This is a crop of a whole-slide image: an H&E-stained breast-cancer sentinel lymph node section at roughly 2.5× magnification (the crop spans about 2.0 mm).
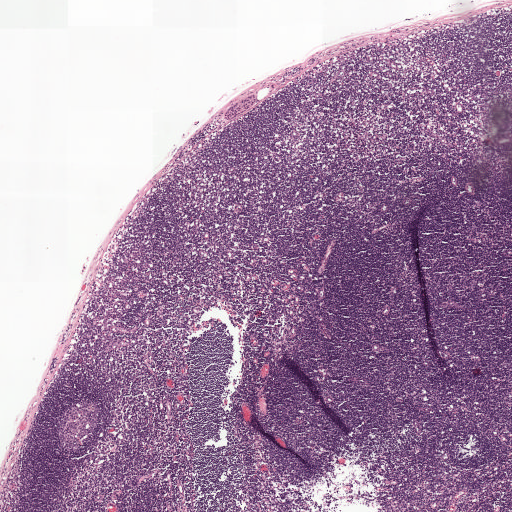
The outlined metastatic tumour's edge, as a closed clockwise path of 9 points: (254, 94), (255, 96), (255, 103), (242, 114), (231, 120), (225, 119), (223, 116), (227, 110), (246, 95).
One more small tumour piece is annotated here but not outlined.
Tumour covers under 5% of the frame.